Image:
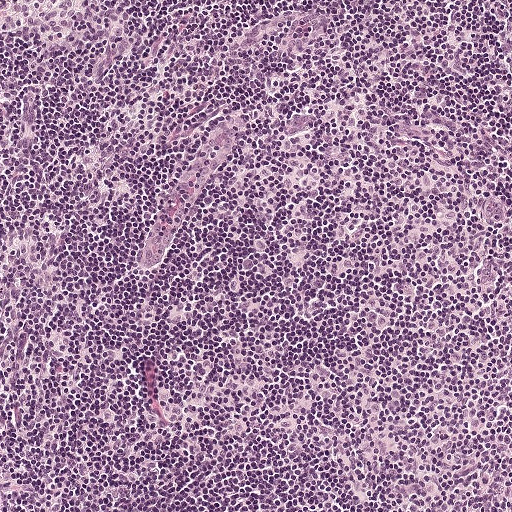
H&E-stained section of a sentinel lymph node (breast cancer), from a whole-slide image, viewed at about 10×: the field is about 0.5 mm across.
Question:
Does this lymph node field contain metastatic tumour?
Answer:
No: no metastatic tumour is outlined anywhere in this field.